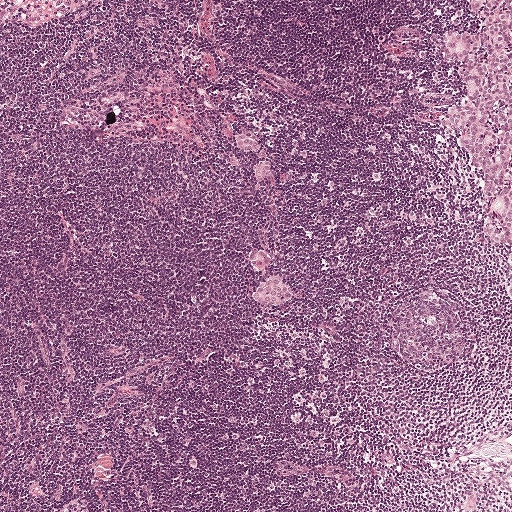
Lymph node section stained with H&E, from a whole-slide image of a breast-cancer sentinel node. Magnification about 5×, about 1 mm across the frame.
Outlines of five tumour regions, largest first (closed clockwise paths, crop pixels): region 1: (511, 0), (511, 247), (481, 236), (475, 186), (460, 150), (444, 135), (441, 124), (459, 81), (442, 64), (440, 33), (474, 30), (474, 20), (467, 14), (470, 1); region 2: (277, 274), (284, 276), (290, 286), (295, 288), (295, 298), (276, 308), (252, 300), (250, 295), (266, 275); region 3: (238, 131), (246, 132), (255, 138), (260, 143), (260, 150), (245, 152), (236, 149), (234, 134); region 4: (261, 248), (269, 252), (272, 256), (272, 262), (261, 269), (253, 268), (248, 259), (253, 249); region 5: (262, 159), (268, 159), (270, 161), (270, 170), (265, 178), (256, 181), (251, 168), (254, 163).
Tumour covers about 5% of the frame.